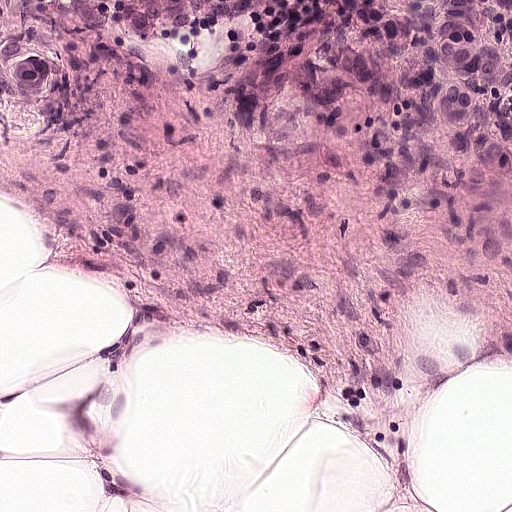
A 0.25-mm field of an H&E-stained sentinel lymph node from a breast-cancer patient (whole-slide image), shown at about 20×.
Tumour region outline (a closed clockwise path, crop pixels): (0, 0), (511, 0), (511, 264), (388, 209), (276, 180), (152, 116), (62, 50), (21, 50), (0, 74).
About 30% of the image area is annotated as tumour.